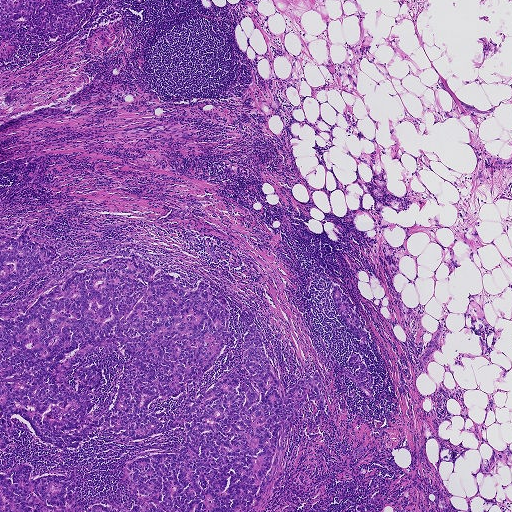
This is a crop of a whole-slide image: an H&E-stained breast-cancer sentinel lymph node section at roughly 2.5× magnification (the crop spans about 1.9 mm).
Boundaries of six metastatic tumour regions, simplified and listed clockwise, largest first: region 1: (126, 252), (182, 277), (185, 288), (207, 281), (229, 303), (229, 334), (217, 362), (175, 396), (149, 407), (169, 412), (178, 426), (172, 430), (125, 442), (94, 434), (77, 450), (61, 450), (18, 418), (4, 447), (0, 315), (23, 311), (72, 271); region 2: (252, 323), (258, 326), (285, 393), (294, 380), (316, 369), (324, 390), (323, 408), (310, 394), (284, 434), (260, 511), (0, 511), (0, 472), (26, 461), (34, 466), (31, 476), (70, 475), (70, 506), (100, 500), (136, 504), (125, 468), (182, 441), (180, 411), (240, 361); region 3: (0, 0), (90, 0), (91, 4), (86, 14), (72, 31), (58, 38), (52, 38), (44, 34), (25, 34), (27, 26), (0, 29); region 4: (30, 226), (31, 230), (28, 233), (31, 238), (56, 246), (57, 252), (55, 258), (41, 270), (0, 297), (0, 234), (15, 237); region 5: (333, 284), (342, 287), (354, 304), (354, 310), (366, 337), (363, 342), (342, 322), (336, 312), (330, 294); region 6: (355, 352), (361, 356), (372, 374), (373, 381), (370, 388), (367, 389), (361, 386), (355, 376), (359, 368), (349, 365), (348, 361), (352, 353).
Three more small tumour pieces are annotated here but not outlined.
About 25% of this field is tumour.